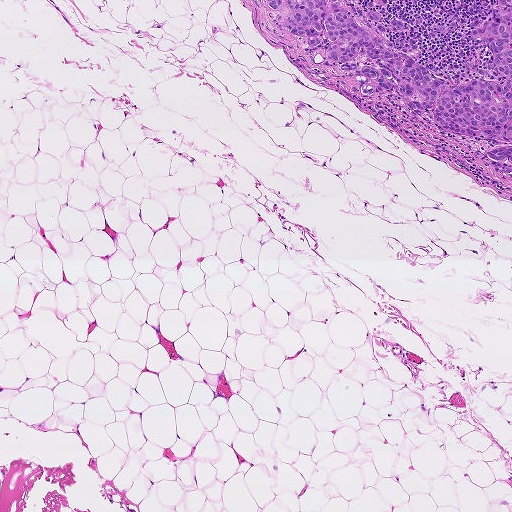
Lymph node section stained with H&E, from a whole-slide image of a breast-cancer sentinel node. Magnification about 5×, about 0.93 mm across the frame.
One metastatic tumour region; its boundary, reduced to 40 corners and listed clockwise: (264, 0), (342, 0), (360, 22), (365, 11), (376, 8), (373, 0), (398, 0), (376, 11), (383, 13), (383, 24), (402, 18), (412, 24), (411, 30), (380, 34), (388, 43), (438, 77), (503, 81), (505, 78), (495, 72), (490, 50), (466, 31), (486, 19), (493, 0), (511, 0), (511, 179), (499, 175), (484, 150), (509, 143), (439, 129), (432, 110), (408, 111), (395, 92), (384, 90), (362, 96), (351, 76), (324, 55), (326, 42), (304, 48), (297, 38), (276, 27).
About 5% of the image area is annotated as tumour.